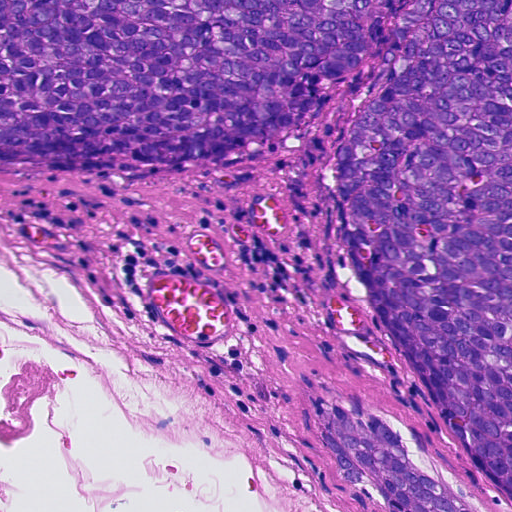
This is a crop of a whole-slide image: an H&E-stained breast-cancer sentinel lymph node section at roughly 20× magnification (the crop spans about 0.23 mm).
Outlines of two tumour regions, largest first (closed clockwise paths, crop pixels): region 1: (0, 0), (511, 0), (511, 508), (476, 479), (409, 386), (340, 254), (324, 204), (354, 94), (300, 142), (0, 192); region 2: (322, 390), (392, 414), (424, 438), (432, 462), (492, 511), (374, 511), (358, 489), (329, 460), (298, 396).
About 55% of this field is tumour.